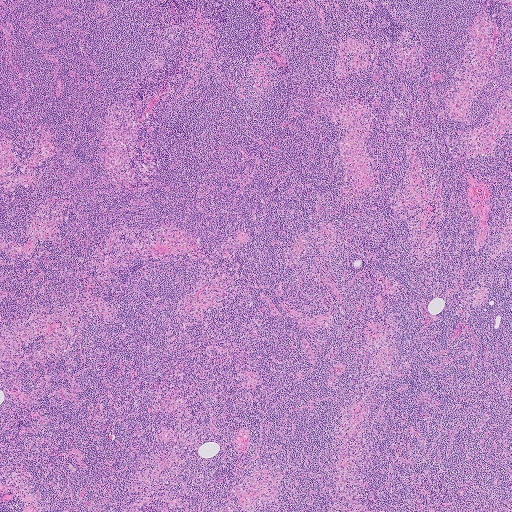
A 2.0-mm field of an H&E-stained sentinel lymph node from a breast-cancer patient (whole-slide image), shown at about 2.5×.